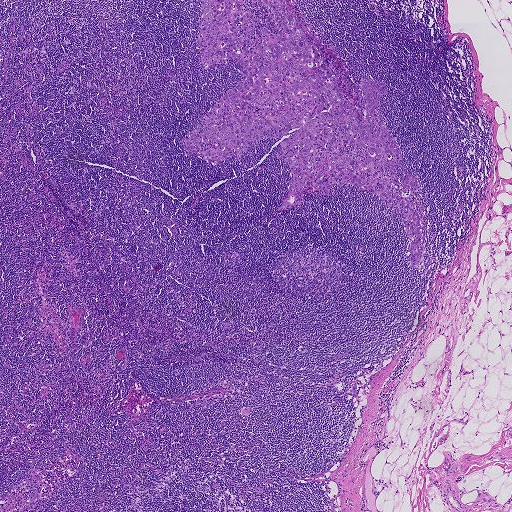
This is a crop of a whole-slide image: an H&E-stained breast-cancer sentinel lymph node section at roughly 2.5× magnification (the crop spans about 1.9 mm).
Metastatic tumour outline, simplified to 24 points and listed clockwise in crop pixels (x, y): (286, 0), (358, 87), (361, 77), (385, 82), (379, 111), (402, 161), (392, 173), (420, 180), (415, 197), (425, 231), (417, 266), (409, 266), (398, 211), (351, 184), (272, 213), (291, 173), (273, 136), (217, 167), (188, 157), (177, 142), (243, 71), (231, 59), (197, 65), (200, 4).
The annotated tumour makes up about 10% of the crop.